This is a crop of a whole-slide image: an H&E-stained breast-cancer sentinel lymph node section at roughly 10× magnification (the crop spans about 0.5 mm).
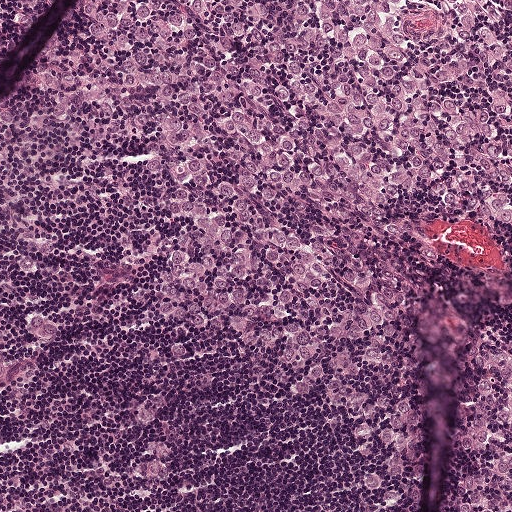
This field holds annotated metastatic tumour.
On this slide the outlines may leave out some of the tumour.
Outlines of three tumour regions, largest first (closed clockwise paths, crop pixels): region 1: (82, 0), (511, 0), (511, 264), (414, 200), (399, 216), (409, 251), (478, 297), (418, 288), (401, 300), (418, 408), (391, 511), (327, 511), (342, 439), (298, 381), (152, 321), (182, 234), (172, 181), (52, 124), (38, 88), (1, 66), (0, 58), (30, 82), (34, 59); region 2: (485, 314), (511, 318), (511, 511), (456, 511), (456, 456), (464, 427), (479, 401), (487, 371), (488, 329); region 3: (0, 0), (52, 0), (42, 13), (17, 30), (1, 48).
About 55% of the image area is annotated as tumour.